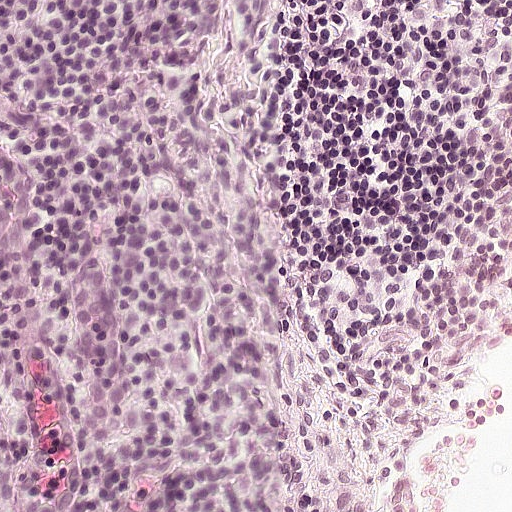
This is a crop of a whole-slide image: an H&E-stained breast-cancer sentinel lymph node section at roughly 20× magnification (the crop spans about 0.25 mm).